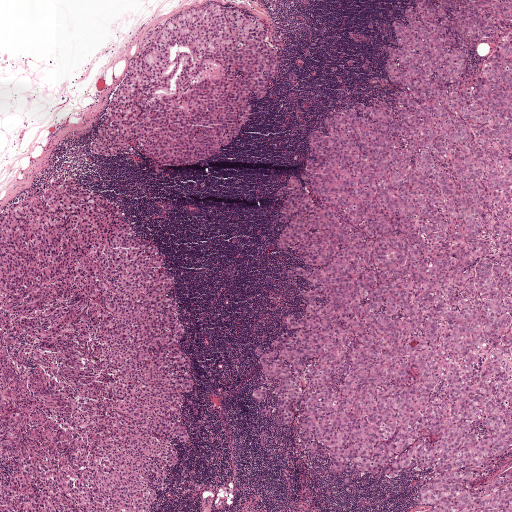
A 2.0-mm field of an H&E-stained sentinel lymph node from a breast-cancer patient (whole-slide image), shown at about 2.5×.
Boundaries of three metastatic tumour regions, simplified and listed clockwise, largest first: region 1: (511, 0), (511, 511), (425, 511), (433, 504), (411, 499), (428, 473), (336, 481), (259, 418), (271, 395), (249, 396), (256, 347), (314, 286), (280, 274), (306, 265), (275, 243), (273, 201), (324, 119), (368, 93), (413, 1); region 2: (59, 172), (109, 191), (173, 272), (185, 345), (202, 383), (184, 413), (194, 442), (188, 450), (180, 444), (153, 511), (0, 511), (0, 217); region 3: (205, 0), (237, 3), (265, 16), (276, 32), (279, 72), (272, 90), (257, 103), (246, 131), (209, 162), (160, 168), (133, 157), (94, 156), (88, 148), (121, 74), (149, 33).
The annotated tumour makes up about 70% of the crop.